Lymph node section stained with H&E, from a whole-slide image of a breast-cancer sentinel node. Magnification about 20×, about 0.25 mm across the frame.
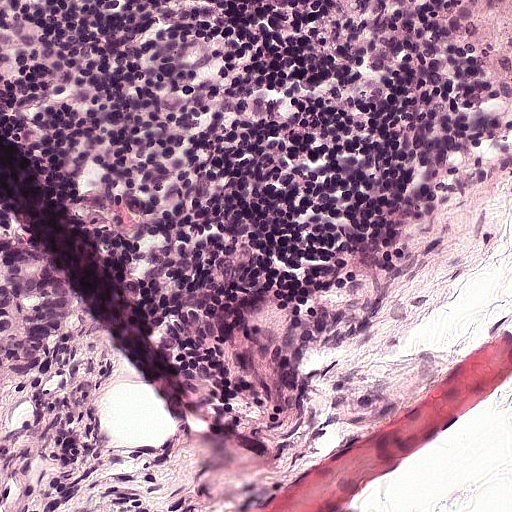
Two metastatic tumour regions, each outlined as a closed clockwise path in crop pixels (x, y), largest first: region 1: (0, 0), (431, 0), (511, 86), (511, 166), (316, 285), (276, 326), (186, 351), (148, 326), (26, 118), (2, 104); region 2: (0, 195), (12, 204), (43, 261), (73, 291), (105, 342), (72, 400), (36, 448), (14, 510), (0, 511).
About 55% of this field is tumour.